Question: 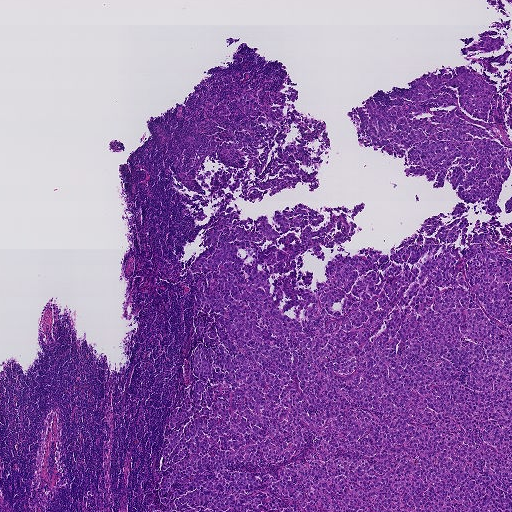
This is a crop of a whole-slide image: an H&E-stained breast-cancer sentinel lymph node section at roughly 2.5× magnification (the crop spans about 1.9 mm).
Estimate the proportion of this field that is metastatic tumour.

Choices:
 (A) about 50% or more
 (B) about 5% or less
 (C) about 10% to 20%
 (D) none: no tumour is outlined
 (E) about 25% to 45%

Answer: (E) about 25% to 45%
Boundaries of six metastatic tumour regions, simplified and listed clockwise, largest first: region 1: (240, 98), (322, 120), (331, 146), (299, 166), (312, 191), (222, 189), (240, 220), (300, 203), (316, 230), (364, 202), (351, 240), (301, 254), (309, 289), (336, 254), (390, 254), (456, 202), (466, 234), (511, 221), (511, 511), (165, 511), (191, 264), (225, 199), (210, 184), (266, 145); region 2: (461, 65), (495, 86), (509, 139), (502, 212), (490, 215), (484, 203), (459, 198), (444, 178), (432, 187), (436, 175), (405, 175), (404, 156), (361, 145), (347, 114), (372, 100), (380, 108), (409, 104), (410, 81); region 3: (490, 30), (494, 30), (498, 33), (498, 34), (492, 36), (501, 37), (505, 39), (503, 44), (500, 48), (492, 51), (470, 56), (479, 58), (493, 56), (502, 53), (510, 47), (511, 43), (511, 62), (510, 52), (505, 60), (504, 64), (500, 66), (497, 63), (490, 62), (493, 66), (498, 68), (497, 72), (492, 74), (487, 72), (481, 65), (467, 62), (464, 58), (459, 50), (463, 47), (464, 42), (458, 38), (474, 36), (474, 41), (479, 40), (478, 35), (481, 32); region 4: (485, 0), (502, 0), (505, 6), (505, 10), (511, 17), (505, 17), (501, 14), (490, 6); region 5: (511, 102), (511, 138), (509, 129), (505, 121), (505, 119), (510, 104); region 6: (511, 194), (511, 212), (511, 213), (507, 213), (504, 212), (504, 204), (509, 198).
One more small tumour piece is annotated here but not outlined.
About 45% of the field is tumour.